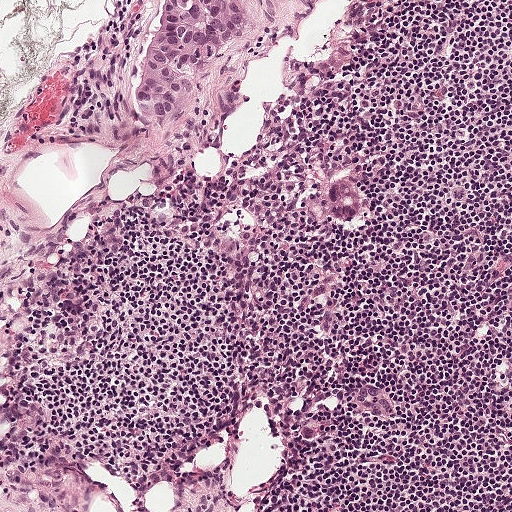
H&E-stained section of a sentinel lymph node (breast cancer), from a whole-slide image, viewed at about 10×: the field is about 0.5 mm across.
Metastatic tumour outline, simplified to 12 points and listed clockwise in crop pixels (x, y): (257, 0), (257, 14), (248, 40), (203, 78), (188, 111), (172, 115), (169, 123), (158, 123), (137, 118), (136, 104), (145, 54), (164, 1).
Tumour covers about 5% of the frame.